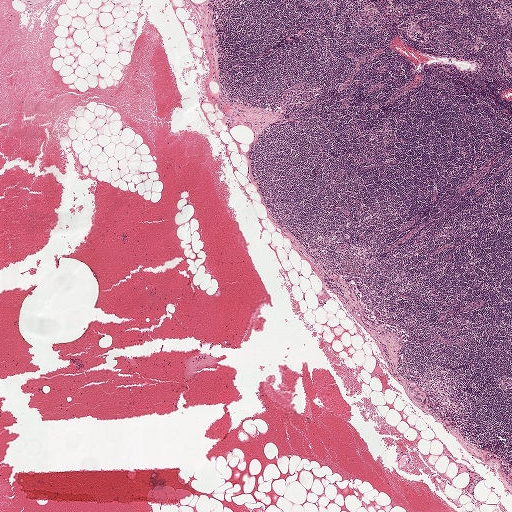
A 2.0-mm field of an H&E-stained sentinel lymph node from a breast-cancer patient (whole-slide image), shown at about 2.5×.
Question: Which parts of this field are metastatic tumour? Answer with the outline of each region, in pixels.
Answer: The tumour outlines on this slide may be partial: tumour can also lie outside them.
Tumour region outline (a closed clockwise path, crop pixels): (410, 382), (416, 382), (425, 393), (426, 402), (425, 406), (420, 406), (411, 400), (407, 389).
Under 5% of the image area is annotated as tumour.